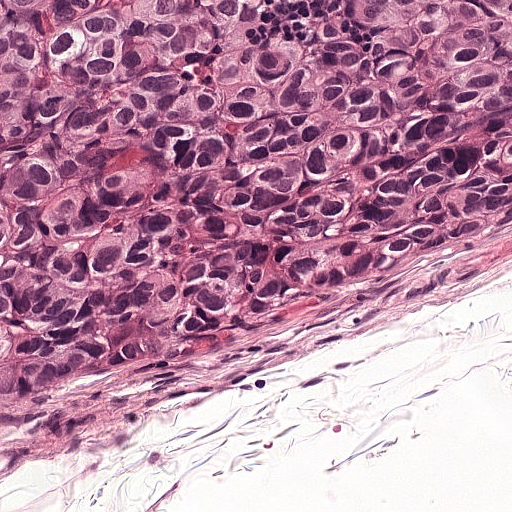
H&E-stained section of a sentinel lymph node (breast cancer), from a whole-slide image, viewed at about 20×: the field is about 0.25 mm across.
The outlined metastatic tumour's edge, as a closed clockwise path of 8 points: (0, 0), (511, 0), (511, 219), (485, 244), (376, 312), (244, 326), (139, 383), (2, 430).
Tumour covers about 65% of the frame.